Image:
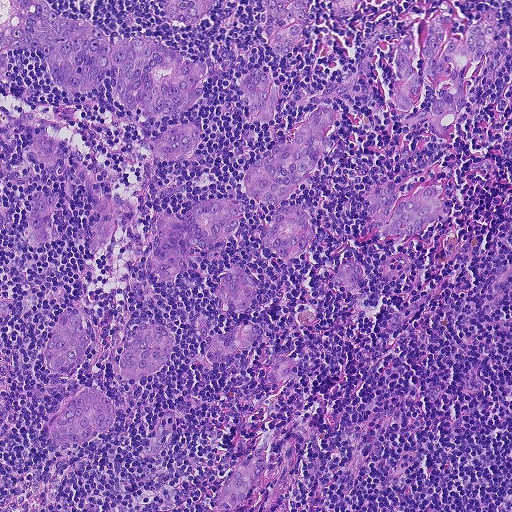
H&E-stained section of a sentinel lymph node (breast cancer), from a whole-slide image, viewed at about 10×: the field is about 0.46 mm across.
Question:
Describe where the metastatic carcinoma lies in this crop.
Answer:
The eight largest tumour regions' boundaries, simplified and listed clockwise, largest first: region 1: (0, 0), (42, 0), (63, 18), (94, 26), (109, 42), (151, 36), (207, 65), (199, 85), (207, 91), (193, 106), (152, 116), (123, 105), (116, 97), (119, 76), (110, 70), (88, 91), (68, 90), (59, 84), (45, 55), (26, 46), (6, 52), (1, 72); region 2: (432, 16), (442, 17), (452, 37), (463, 44), (469, 25), (489, 20), (494, 41), (484, 60), (464, 69), (468, 104), (448, 142), (428, 121), (409, 126), (409, 117), (430, 111), (441, 91), (423, 80), (410, 111), (401, 116), (394, 107), (394, 53), (406, 35), (414, 42), (417, 64); region 3: (331, 107), (339, 114), (330, 133), (334, 144), (294, 194), (263, 203), (253, 200), (243, 193), (240, 182), (244, 172), (271, 152), (310, 115), (320, 108); region 4: (203, 202), (236, 202), (241, 211), (240, 222), (234, 231), (226, 240), (204, 250), (194, 247), (173, 281), (162, 281), (147, 265), (149, 254), (154, 244), (156, 233), (153, 222), (161, 215), (172, 214), (181, 219), (193, 206); region 5: (441, 182), (445, 193), (445, 204), (442, 214), (414, 234), (380, 235), (372, 229), (367, 208), (367, 196), (386, 184), (398, 184), (398, 194), (402, 200), (412, 195), (420, 187), (430, 183); region 6: (92, 388), (102, 392), (110, 400), (114, 411), (114, 422), (110, 432), (77, 444), (65, 444), (54, 440), (50, 430), (54, 419), (68, 401), (81, 391); region 7: (142, 324), (164, 328), (174, 333), (175, 344), (172, 355), (156, 371), (134, 380), (124, 378), (117, 369), (117, 358); region 8: (258, 0), (313, 0), (310, 5), (313, 16), (313, 27), (303, 32), (300, 43), (291, 50), (281, 55), (271, 52), (266, 41), (265, 7).
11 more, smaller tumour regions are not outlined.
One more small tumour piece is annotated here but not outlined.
Tumour covers about 20% of the frame.